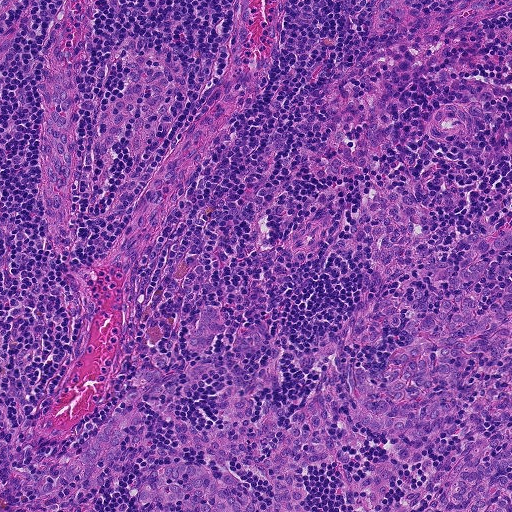
A 0.46-mm field of an H&E-stained sentinel lymph node from a breast-cancer patient (whole-slide image), shown at about 10×.
Three metastatic tumour regions, each outlined as a closed clockwise path in crop pixels (x, y), largest first: region 1: (511, 229), (464, 292), (482, 311), (511, 261), (511, 511), (140, 511), (140, 487), (170, 463), (234, 476), (264, 508), (273, 502), (262, 474), (182, 446), (147, 410), (112, 464), (41, 494), (142, 364), (201, 430), (220, 423), (216, 401), (231, 383), (288, 404), (308, 398), (328, 364), (348, 388), (348, 361), (382, 375), (406, 324), (356, 348), (345, 312), (372, 296), (411, 299), (423, 284), (441, 292), (441, 274), (419, 272), (421, 262), (440, 256), (456, 269), (466, 232); region 2: (212, 303), (218, 309), (227, 324), (223, 332), (216, 338), (213, 346), (204, 353), (196, 353), (186, 351), (184, 342), (187, 334), (194, 327), (203, 305); region 3: (264, 323), (266, 341), (262, 348), (246, 358), (237, 357), (232, 350), (233, 340), (247, 326).
The annotated tumour makes up about 25% of the crop.